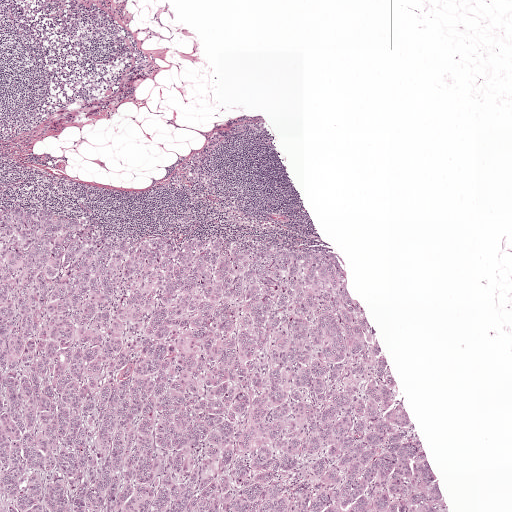
This is a crop of a whole-slide image: an H&E-stained breast-cancer sentinel lymph node section at roughly 2.5× magnification (the crop spans about 2.0 mm).
The outlined metastatic tumour's edge, as a closed clockwise path of 5 points: (0, 207), (112, 234), (332, 248), (451, 508), (0, 511).
Tumour covers about 40% of the frame.